Question: 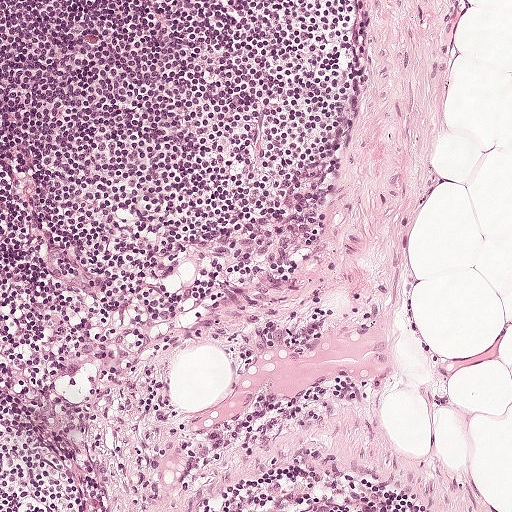
Which magnification is this H&E lymph node field most likely shown at?

Choices:
 (A) about 10×
 (B) about 20×
 (C) about 40×
 (D) about 5×
 (E) about 2.5×

Answer: (A) about 10×
Lymph node section stained with H&E, from a whole-slide image of a breast-cancer sentinel node. Magnification about 10×, about 0.5 mm across the frame.